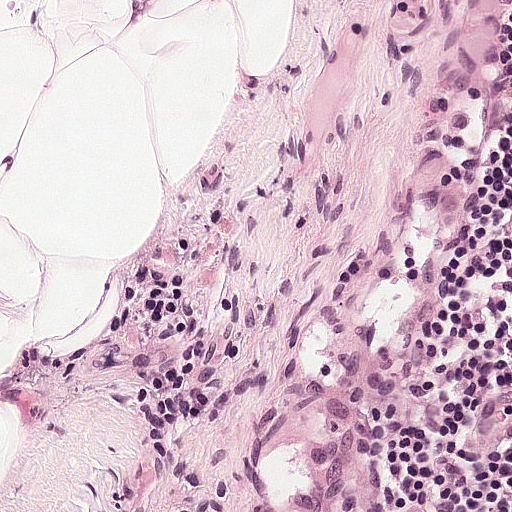
H&E-stained section of a sentinel lymph node (breast cancer), from a whole-slide image, viewed at about 20×: the field is about 0.25 mm across.
Question: Is there metastatic carcinoma in this field?
Answer: No: no metastatic tumour is outlined anywhere in this field.